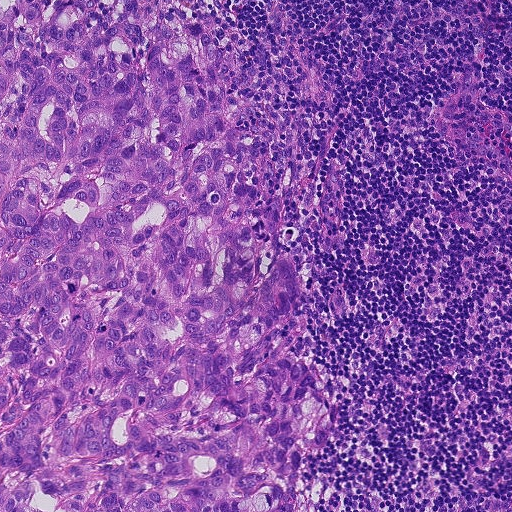
Lymph node section stained with H&E, from a whole-slide image of a breast-cancer sentinel node. Magnification about 10×, about 0.46 mm across the frame.
Tumour region outline (a closed clockwise path, crop pixels): (0, 0), (70, 0), (111, 20), (122, 0), (147, 0), (240, 30), (257, 81), (233, 123), (280, 222), (300, 231), (288, 244), (299, 290), (288, 351), (324, 382), (333, 413), (330, 445), (300, 457), (280, 511), (0, 511).
The annotated tumour makes up about 55% of the crop.